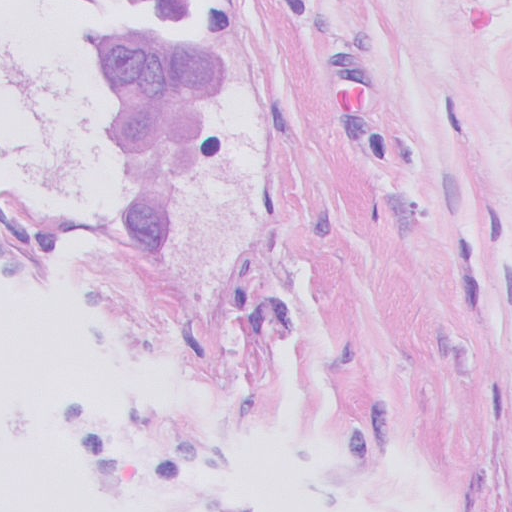
Lymph node section stained with H&E, from a whole-slide image of a breast-cancer sentinel node. Magnification about 40×, about 0.13 mm across the frame.
Two metastatic tumour regions, each outlined as a closed clockwise path in crop pixels (x, y), largest first: region 1: (129, 31), (186, 41), (209, 39), (231, 53), (228, 83), (206, 102), (196, 157), (178, 177), (178, 232), (168, 258), (141, 248), (126, 221), (119, 165), (105, 142), (106, 85), (90, 60), (101, 34); region 2: (152, 0), (190, 0), (190, 17), (164, 25).
Tumour covers about 5% of the frame.